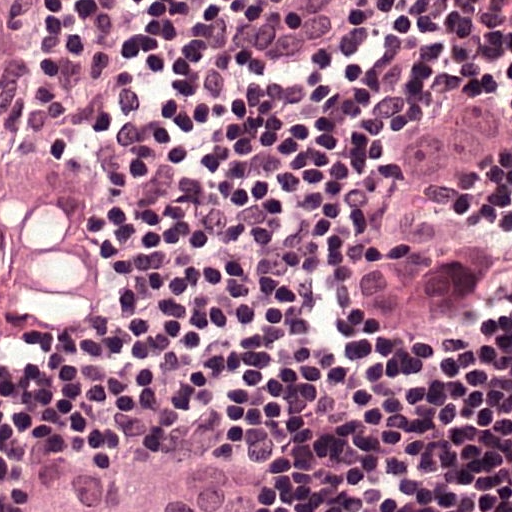
This is a crop of a whole-slide image: an H&E-stained breast-cancer sentinel lymph node section at roughly 40× magnification (the crop spans about 0.12 mm).
Metastatic tumour is annotated in this field.
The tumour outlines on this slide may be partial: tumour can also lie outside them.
Outlines of two tumour regions, largest first (closed clockwise paths, crop pixels): region 1: (0, 0), (51, 0), (88, 123), (123, 195), (123, 286), (41, 376), (26, 423), (260, 420), (285, 436), (293, 464), (293, 486), (276, 511), (0, 511); region 2: (469, 63), (497, 63), (509, 76), (504, 126), (472, 185), (479, 208), (508, 228), (506, 253), (485, 297), (449, 325), (422, 324), (354, 294), (340, 269), (392, 131), (442, 76).
The annotated tumour makes up about 35% of the crop.